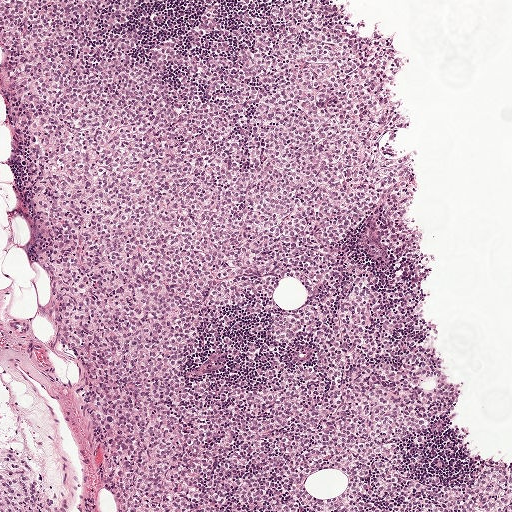
A 1-mm field of an H&E-stained sentinel lymph node from a breast-cancer patient (whole-slide image), shown at about 5×.
This field holds annotated metastatic tumour.
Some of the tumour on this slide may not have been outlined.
Boundaries of two metastatic tumour regions, simplified and listed clockwise, largest first: region 1: (4, 0), (340, 0), (383, 61), (377, 121), (404, 184), (405, 276), (457, 411), (456, 467), (507, 494), (511, 511), (126, 511), (58, 265), (10, 139); region 2: (0, 417), (11, 435), (65, 478), (86, 511), (0, 511).
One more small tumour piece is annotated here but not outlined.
The annotated tumour makes up about 75% of the crop.